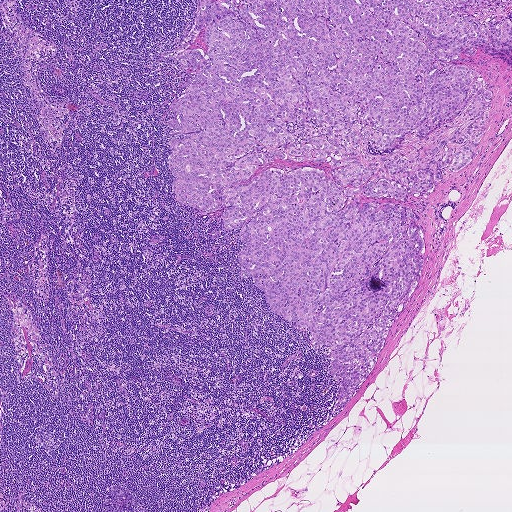
A 1.9-mm field of an H&E-stained sentinel lymph node from a breast-cancer patient (whole-slide image), shown at about 2.5×.
Metastatic tumour is annotated in this field.
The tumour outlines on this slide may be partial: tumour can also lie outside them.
The outlined metastatic tumour's edge, as a closed clockwise path of 24 points: (511, 0), (511, 64), (480, 47), (450, 63), (492, 92), (477, 156), (402, 202), (354, 195), (412, 208), (424, 259), (337, 414), (328, 348), (240, 277), (244, 226), (228, 229), (224, 206), (202, 213), (172, 190), (181, 133), (166, 124), (196, 69), (177, 54), (208, 56), (198, 1).
The annotated tumour makes up about 30% of the crop.